Question: 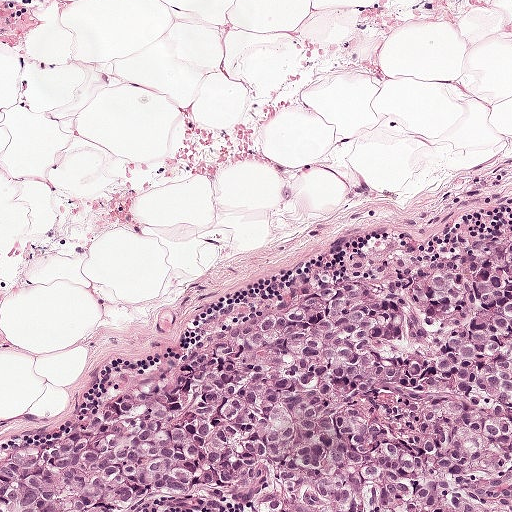
H&E-stained section of a sentinel lymph node (breast cancer), from a whole-slide image, viewed at about 10×: the field is about 0.5 mm across.
Estimate the proportion of this field that is metastatic tumour.

Choices:
 (A) none: no tumour is outlined
 (B) about 25% to 45%
 (C) about 5% or less
 (D) about 10% to 20%
 (E) about 50% or more

Answer: (B) about 25% to 45%
About 40% of the field is tumour.
Metastatic tumour outline, simplified to 7 points and listed clockwise in crop pixels (x, y): (511, 195), (511, 511), (0, 511), (0, 457), (74, 422), (137, 361), (358, 238).